Question: 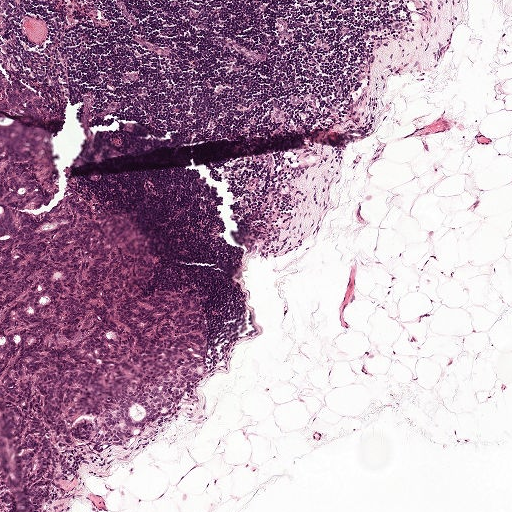
A 1-mm field of an H&E-stained sentinel lymph node from a breast-cancer patient (whole-slide image), shown at about 5×.
About how much of this crop is taken up by metastatic carcinoma?

Choices:
 (A) about 10% to 20%
 (B) none: no tumour is outlined
 (C) about 50% or more
 (D) about 25% to 45%
 (E) about 5% or less

Answer: (A) about 10% to 20%
About 15% of the field is tumour.
Outlines of two tumour regions, largest first (closed clockwise paths, crop pixels): region 1: (0, 62), (36, 95), (57, 165), (73, 180), (99, 192), (131, 217), (158, 235), (169, 244), (176, 252), (200, 292), (201, 321), (208, 346), (173, 337), (150, 342), (102, 362), (77, 377), (59, 398), (59, 417), (65, 422), (94, 418), (202, 360), (208, 366), (169, 411), (61, 475), (32, 472), (0, 423), (0, 223), (20, 205), (46, 191), (54, 179), (55, 163), (48, 152), (41, 116), (36, 113), (16, 111), (0, 112); region 2: (0, 490), (2, 493), (4, 499), (5, 500), (6, 507), (7, 511), (0, 511).